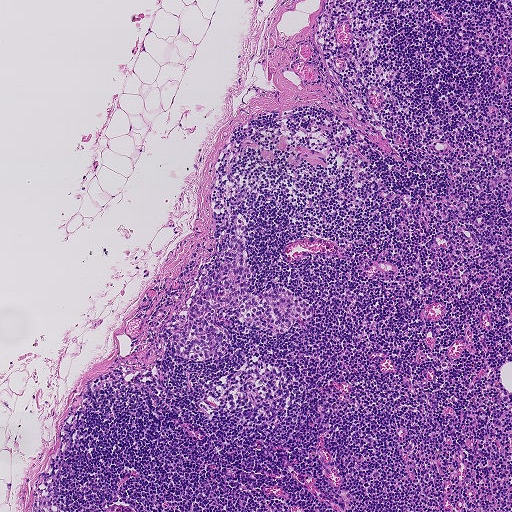
Lymph node section stained with H&E, from a whole-slide image of a breast-cancer sentinel node. Magnification about 5×, about 0.93 mm across the frame.
Metastatic tumour outline, simplified to 22 points and listed clockwise in crop pixels (x, y): (239, 213), (247, 223), (248, 290), (255, 296), (283, 286), (310, 300), (313, 313), (276, 336), (253, 325), (241, 333), (235, 320), (218, 361), (182, 359), (174, 349), (174, 330), (187, 319), (195, 280), (206, 270), (218, 278), (219, 257), (231, 262), (225, 253).
The annotated tumour makes up about 5% of the crop.